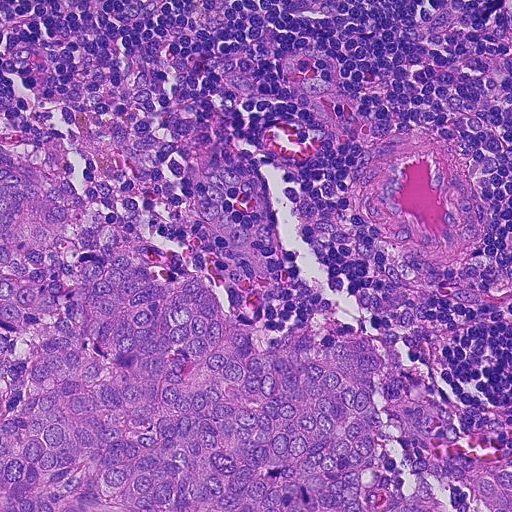
Lymph node section stained with H&E, from a whole-slide image of a breast-cancer sentinel node. Magnification about 20×, about 0.23 mm across the frame.
Question: Outline the metastatic carcinoma in this image, as closed paths of (x, y) pixel coordinates.
Answer: The outlined metastatic tumour's edge, as a closed clockwise path of 15 points: (178, 102), (213, 104), (269, 190), (284, 291), (256, 332), (274, 338), (318, 314), (352, 323), (384, 335), (458, 407), (511, 417), (511, 511), (0, 511), (0, 141), (116, 133).
About 55% of the image area is annotated as tumour.